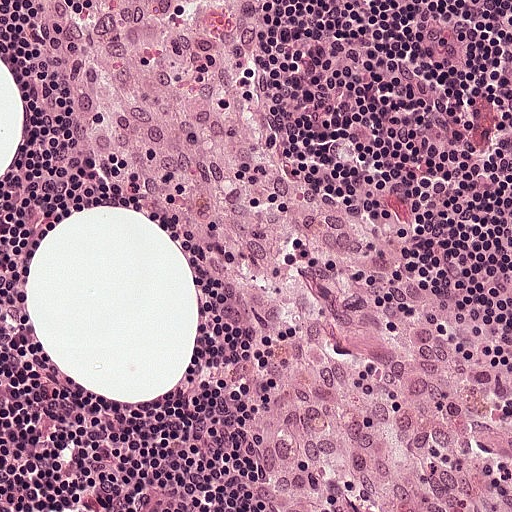
Lymph node section stained with H&E, from a whole-slide image of a breast-cancer sentinel node. Magnification about 20×, about 0.25 mm across the frame.
Question: Does this lymph node field contain metastatic tumour?
Answer: No: no metastatic tumour is outlined anywhere in this field.